H&E-stained section of a sentinel lymph node (breast cancer), from a whole-slide image, viewed at about 20×: the field is about 0.26 mm across.
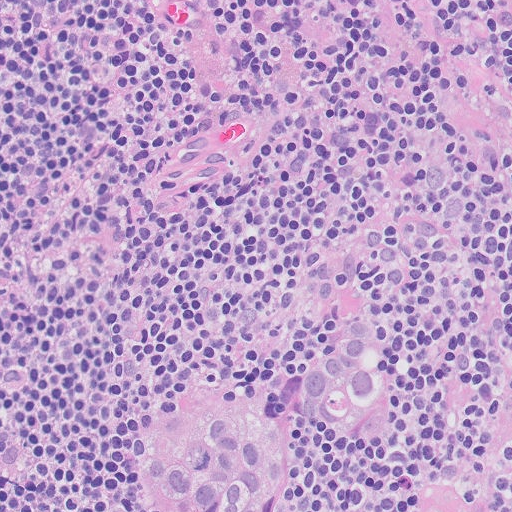
Outlines of two tumour regions, largest first (closed clockwise paths, crop pixels): region 1: (259, 374), (286, 428), (289, 454), (284, 511), (150, 511), (136, 500), (129, 474), (153, 420), (174, 396), (200, 385); region 2: (378, 304), (398, 356), (404, 388), (402, 421), (388, 448), (362, 454), (336, 448), (313, 434), (297, 408), (310, 349), (329, 326), (349, 308).
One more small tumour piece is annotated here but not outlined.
About 10% of the image area is annotated as tumour.